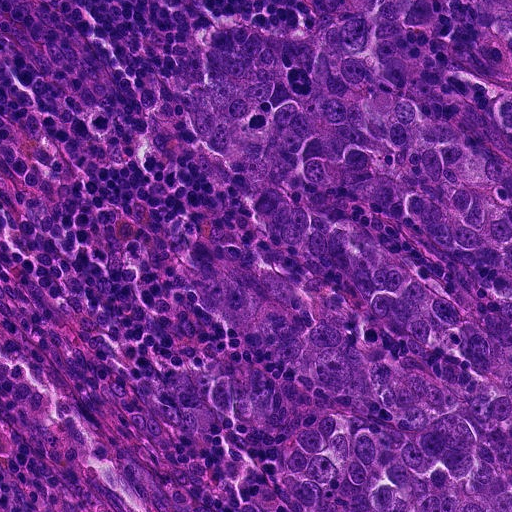
A 0.23-mm field of an H&E-stained sentinel lymph node from a breast-cancer patient (whole-slide image), shown at about 20×.
The outlined metastatic tumour's edge, as a closed clockwise path of 22 points: (338, 0), (511, 0), (511, 511), (366, 511), (335, 488), (313, 511), (280, 502), (263, 474), (270, 440), (208, 409), (202, 376), (230, 357), (296, 368), (322, 308), (354, 303), (336, 272), (282, 235), (190, 134), (179, 102), (210, 38), (238, 21), (304, 32).
About 50% of the image area is annotated as tumour.